Question: 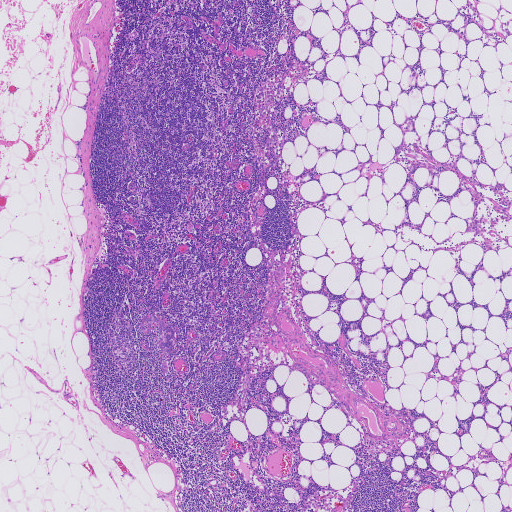
This is a crop of a whole-slide image: an H&E-stained breast-cancer sentinel lymph node section at roughly 2.5× magnification (the crop spans about 1.9 mm).
Estimate the proportion of this field that is metastatic tumour.

Choices:
 (A) about 10% to 20%
 (B) about 25% to 45%
 (C) none: no tumour is outlined
 (D) about 50% or more
 (E) about 5% or less

Answer: (E) about 5% or less
Tumour region outline (a closed clockwise path, crop pixels): (150, 313), (167, 323), (175, 331), (175, 342), (172, 353), (164, 355), (158, 346), (162, 336), (158, 333), (158, 323), (152, 323), (152, 332), (147, 334), (140, 328), (144, 317).
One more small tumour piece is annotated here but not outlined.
Under 5% of the field is tumour.